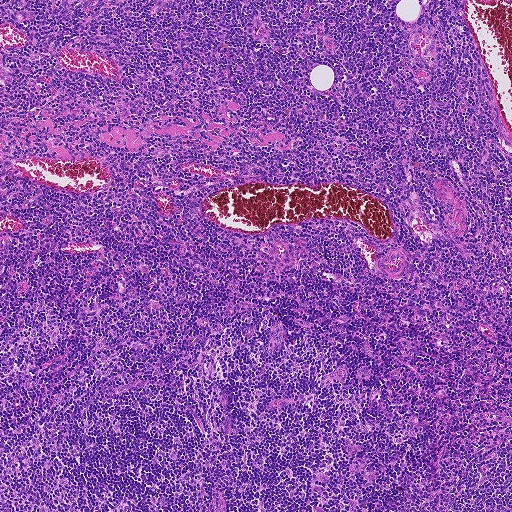
H&E-stained section of a sentinel lymph node (breast cancer), from a whole-slide image, viewed at about 5×: the field is about 0.93 mm across.